Question: 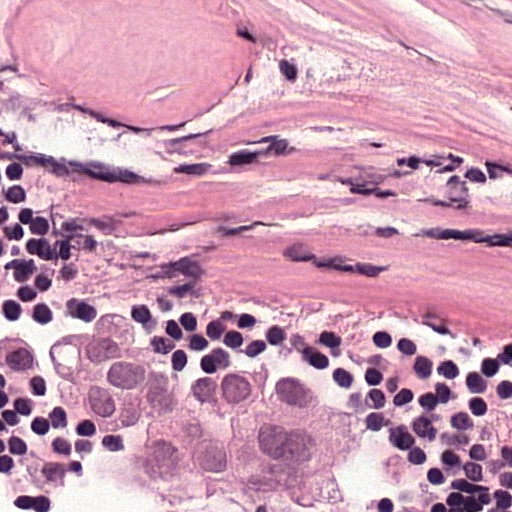
A 0.12-mm field of an H&E-stained sentinel lymph node from a breast-cancer patient (whole-slide image), shown at about 40×.
About how much of this crop is taken up by metastatic carcinoma?

Choices:
 (A) none: no tumour is outlined
 (B) about 50% or more
 (C) about 5% or less
 (D) about 25% to 45%
 (E) about 10% to 20%

Answer: (E) about 10% to 20%
About 20% of the field is tumour.
Metastatic tumour outline, simplified to 11 points and listed clockwise in crop pixels (x, y): (93, 306), (207, 326), (363, 415), (370, 458), (345, 490), (343, 511), (154, 511), (116, 437), (43, 422), (0, 401), (7, 319).